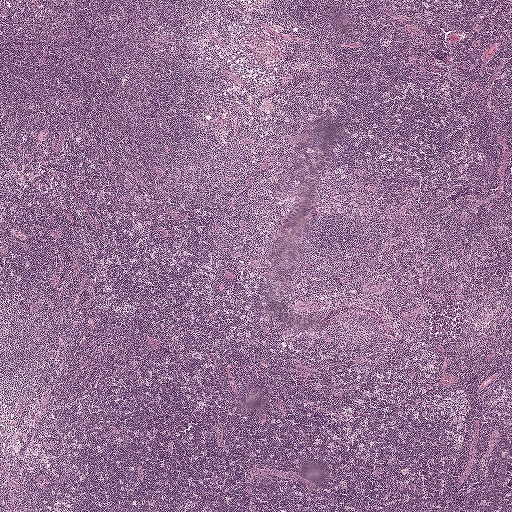
This is a crop of a whole-slide image: an H&E-stained breast-cancer sentinel lymph node section at roughly 2.5× magnification (the crop spans about 2.0 mm).